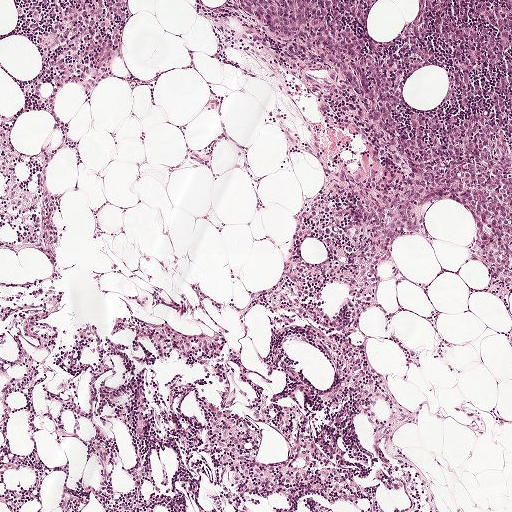
A 1-mm field of an H&E-stained sentinel lymph node from a breast-cancer patient (whole-slide image), shown at about 5×.
Metastatic tumour is annotated in this field.
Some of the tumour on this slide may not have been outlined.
Outlines of two tumour regions, largest first (closed clockwise paths, crop pixels): region 1: (237, 0), (383, 0), (365, 28), (370, 39), (386, 42), (414, 19), (420, 0), (511, 0), (511, 284), (466, 261), (473, 216), (451, 200), (428, 203), (418, 236), (344, 251), (322, 243), (338, 172), (381, 168), (333, 119), (334, 75), (280, 56); region 2: (105, 0), (129, 0), (125, 42), (117, 65), (113, 67), (98, 67), (96, 62), (99, 41), (108, 16).
About 15% of the image area is annotated as tumour.